Image:
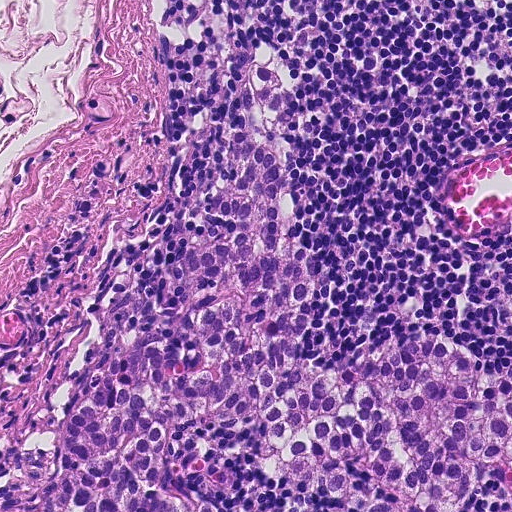
This is a crop of a whole-slide image: an H&E-stained breast-cancer sentinel lymph node section at roughly 20× magnification (the crop spans about 0.23 mm).
Question:
Is there metastatic carcinoma in this field?
Answer:
Yes.
One metastatic tumour region; its boundary, reduced to 24 corners and listed clockwise: (262, 40), (294, 82), (282, 135), (316, 282), (300, 350), (327, 372), (386, 337), (471, 350), (511, 377), (511, 490), (362, 511), (318, 488), (273, 511), (246, 470), (220, 511), (1, 511), (55, 466), (98, 332), (86, 307), (131, 269), (179, 302), (184, 218), (231, 238), (207, 201).
About 40% of this field is tumour.